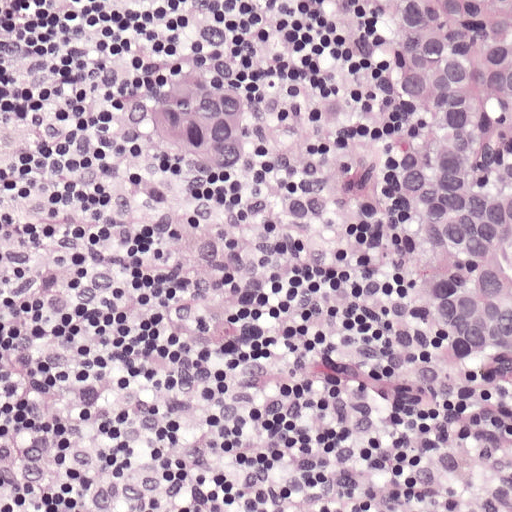
A 0.25-mm field of an H&E-stained sentinel lymph node from a breast-cancer patient (whole-slide image), shown at about 20×.
One annotated tumour region covers about 25% of the frame and lies mostly in its top right.
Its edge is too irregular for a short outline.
Tumour covers about 25% of the frame.